Question: 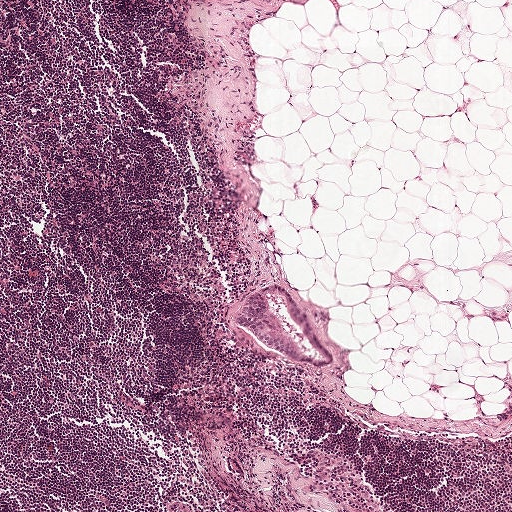
Lymph node section stained with H&E, from a whole-slide image of a breast-cancer sentinel node. Magnification about 5×, about 1 mm across the frame.
Roughly what share of this field is metastatic tumour?

Choices:
 (A) about 25% to 45%
 (B) about 50% or more
 (C) none: no tumour is outlined
 (D) about 10% to 20%
 (E) about 5% or less

Answer: (E) about 5% or less
Under 5% of the field is tumour.
The outlined metastatic tumour's edge, as a closed clockwise path of 18 points: (274, 284), (277, 285), (277, 293), (272, 295), (268, 301), (270, 309), (276, 316), (277, 328), (281, 337), (286, 340), (286, 352), (279, 354), (270, 352), (263, 342), (234, 323), (232, 316), (236, 309), (249, 295).